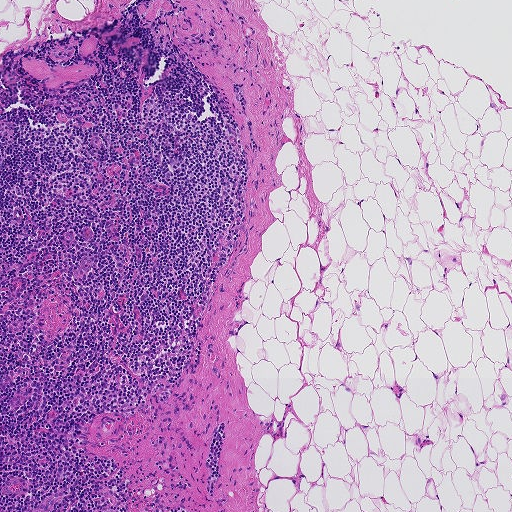
Lymph node section stained with H&E, from a whole-slide image of a breast-cancer sentinel node. Magnification about 5×, about 0.93 mm across the frame.
Question: Is any metastatic breast cancer visible in this crop?
Answer: No. No metastatic tumour is outlined in this field.